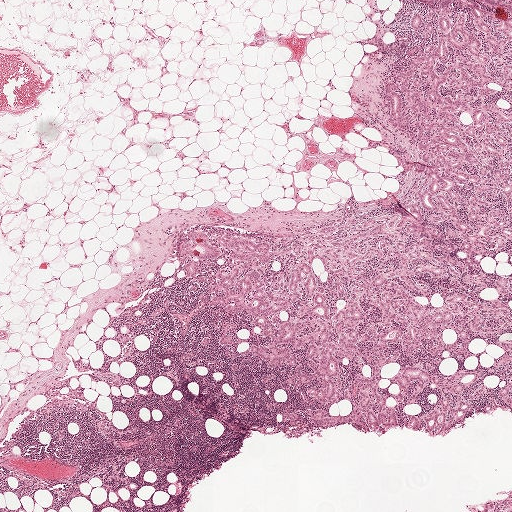
Lymph node section stained with H&E, from a whole-slide image of a breast-cancer sentinel node. Magnification about 2.5×, about 2.0 mm across the frame.
Metastatic tumour is annotated in this field.
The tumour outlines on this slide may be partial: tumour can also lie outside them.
Metastatic tumour outline, simplified to 24 points and listed clockwise in crop pixels (x, y): (444, 36), (448, 54), (438, 60), (436, 70), (442, 72), (450, 65), (453, 70), (439, 90), (444, 96), (472, 98), (467, 103), (488, 113), (485, 127), (471, 142), (479, 160), (477, 164), (463, 164), (447, 158), (423, 161), (390, 120), (384, 102), (387, 89), (418, 56), (435, 49).
About 5% of the image area is annotated as tumour.